This is a crop of a whole-slide image: an H&E-stained breast-cancer sentinel lymph node section at roughly 10× magnification (the crop spans about 0.5 mm).
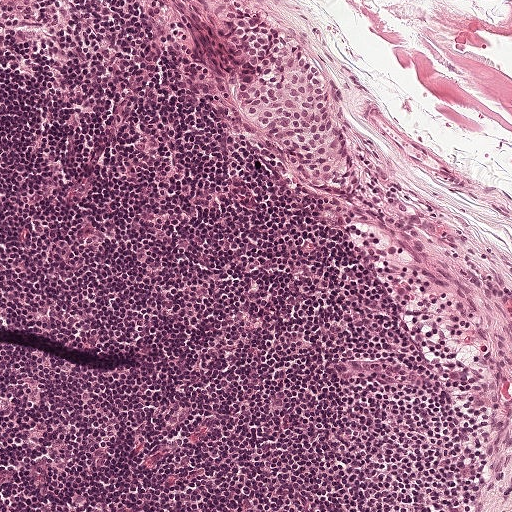
Question: Is there metastatic carcinoma in this field?
Answer: Yes.
One metastatic tumour region; its boundary, reduced to 14 corners and listed clockwise: (244, 0), (316, 64), (329, 85), (344, 134), (354, 147), (360, 197), (357, 207), (331, 207), (303, 192), (270, 138), (249, 124), (238, 72), (222, 34), (184, 1).
About 5% of this field is tumour.